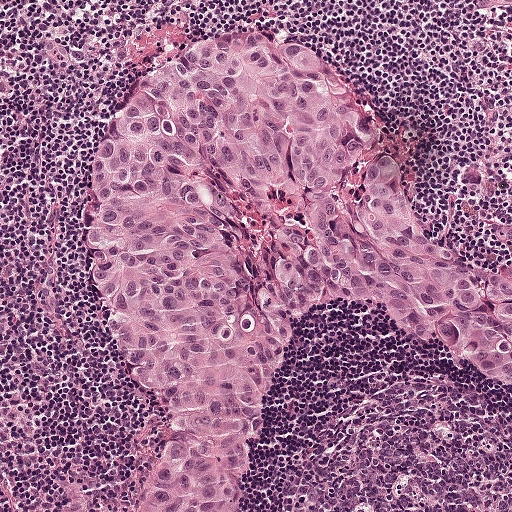
This is a crop of a whole-slide image: an H&E-stained breast-cancer sentinel lymph node section at roughly 10× magnification (the crop spans about 0.5 mm).
Tumour region outline (a closed clockwise path, crop pixels): (306, 32), (364, 92), (431, 208), (505, 256), (511, 235), (511, 511), (124, 511), (155, 453), (158, 417), (105, 336), (66, 190), (88, 126), (141, 56), (190, 35).
About 65% of this field is tumour.